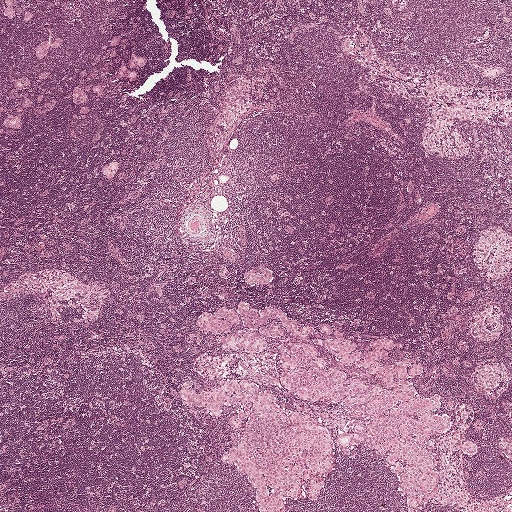
This is a crop of a whole-slide image: an H&E-stained breast-cancer sentinel lymph node section at roughly 2.5× magnification (the crop spans about 2.0 mm).
The eight largest tumour regions' boundaries, simplified and listed clockwise, largest first: region 1: (277, 306), (362, 350), (400, 343), (386, 364), (417, 360), (420, 393), (439, 395), (452, 423), (434, 436), (437, 490), (421, 511), (406, 511), (377, 455), (344, 456), (333, 444), (320, 496), (258, 511), (248, 480), (220, 456), (245, 433), (249, 417), (227, 423), (243, 405), (203, 418), (178, 404), (178, 382), (250, 381), (332, 435), (354, 417), (281, 388), (284, 342), (226, 353), (194, 327), (199, 313); region 2: (265, 267), (267, 267), (272, 274), (272, 277), (272, 279), (265, 283), (249, 285), (244, 279), (244, 271), (246, 269), (252, 268), (255, 270), (260, 271); region 3: (114, 160), (118, 161), (119, 162), (119, 166), (116, 175), (111, 180), (107, 180), (105, 176), (103, 176), (102, 171), (102, 167), (106, 162); region 4: (75, 85), (83, 88), (87, 94), (87, 102), (80, 105), (74, 105), (71, 100), (71, 92); region 5: (132, 52), (135, 52), (145, 58), (147, 65), (141, 68), (130, 68), (127, 62); region 6: (123, 63), (126, 65), (129, 69), (136, 71), (138, 74), (137, 80), (133, 82), (129, 80), (126, 76), (118, 78), (117, 74), (120, 65); region 7: (8, 114), (20, 117), (22, 122), (20, 129), (5, 128), (3, 123); region 8: (45, 40), (50, 41), (50, 52), (45, 58), (42, 59), (38, 59), (36, 57), (35, 50), (36, 46), (40, 42).
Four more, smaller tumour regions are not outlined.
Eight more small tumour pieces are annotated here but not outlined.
About 15% of the image area is annotated as tumour.